H&E-stained section of a sentinel lymph node (breast cancer), from a whole-slide image, viewed at about 10×: the field is about 0.5 mm across.
Question: 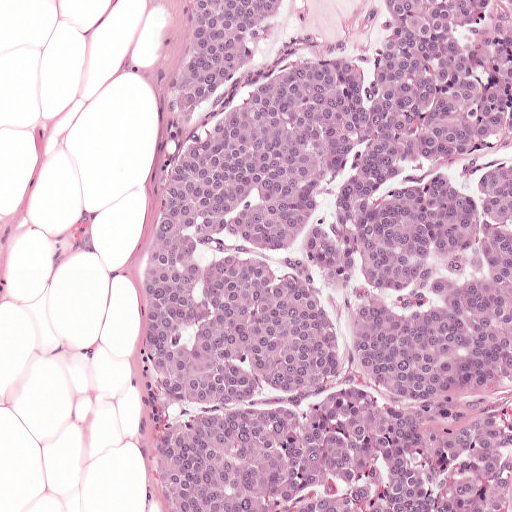
What fraction of the image area is metastatic tumour?

Choices:
 (A) about 50% or more
 (B) none: no tumour is outlined
 (C) about 10% to 20%
 (D) about 25% to 45%
 (E) about 5% or less

Answer: (A) about 50% or more
About 70% of the field is tumour.
Metastatic tumour outline, simplified to 7 points and listed clockwise in crop pixels (x, y): (175, 0), (511, 0), (511, 511), (163, 511), (148, 456), (140, 266), (173, 82).